H&E-stained section of a sentinel lymph node (breast cancer), from a whole-slide image, viewed at about 2.5×: the field is about 2.0 mm across.
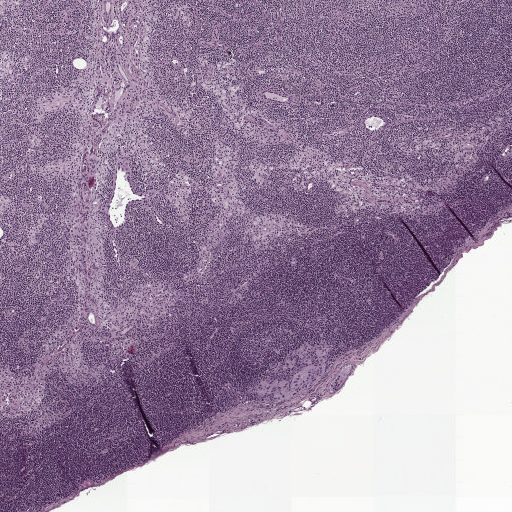
Outlines of two tumour regions, largest first (closed clockwise paths, crop pixels): region 1: (325, 339), (327, 344), (333, 345), (328, 352), (330, 358), (327, 359), (325, 374), (314, 388), (299, 396), (282, 400), (271, 398), (271, 394), (265, 398), (249, 394), (245, 389), (257, 384), (272, 360), (277, 360), (277, 365), (282, 364), (288, 354), (308, 342), (319, 345); region 2: (349, 365), (350, 368), (345, 379), (344, 384), (335, 391), (329, 390), (330, 384), (345, 366).
Tumour covers under 5% of the frame.